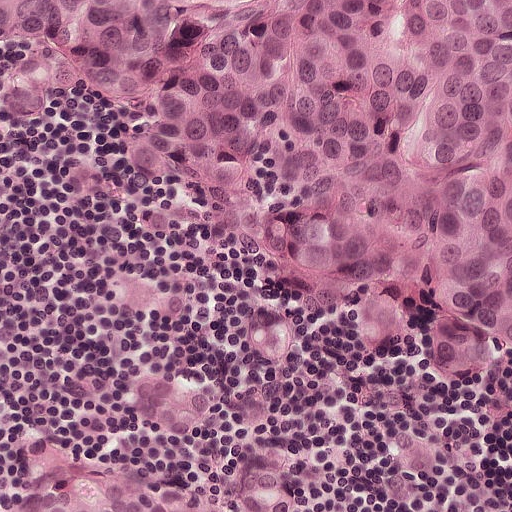
This is a crop of a whole-slide image: an H&E-stained breast-cancer sentinel lymph node section at roughly 20× magnification (the crop spans about 0.25 mm).
This field holds annotated metastatic tumour.
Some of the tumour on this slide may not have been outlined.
Boundaries of two metastatic tumour regions, simplified and listed clockwise, largest first: region 1: (0, 0), (511, 0), (511, 368), (475, 393), (384, 371), (329, 342), (270, 252), (116, 168), (110, 121), (94, 101), (75, 99), (75, 116), (55, 130), (3, 121); region 2: (28, 444), (60, 448), (118, 470), (150, 470), (168, 476), (190, 474), (274, 445), (301, 473), (318, 510), (7, 511).
About 55% of the image area is annotated as tumour.